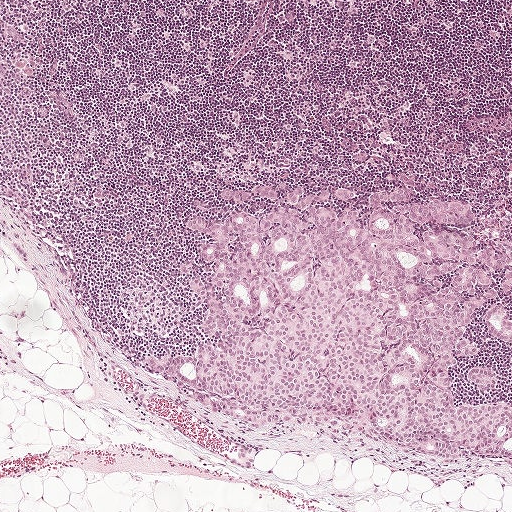
H&E-stained section of a sentinel lymph node (breast cancer), from a whole-slide image, viewed at about 5×: the field is about 1 mm across.
Question: Where is the metastatic tumour in this field?
Answer: Boundaries of two metastatic tumour regions, simplified and listed clockwise, largest first: region 1: (403, 186), (464, 202), (479, 218), (471, 231), (511, 259), (511, 346), (484, 330), (481, 306), (468, 329), (478, 352), (451, 372), (452, 396), (511, 404), (511, 468), (319, 424), (243, 429), (149, 364), (201, 354), (202, 300), (182, 271), (208, 268), (186, 226), (222, 219), (224, 188); region 2: (481, 365), (491, 367), (496, 373), (498, 389), (494, 393), (481, 392), (471, 386), (467, 380), (470, 370).
The annotated tumour makes up about 30% of the crop.